This is a crop of a whole-slide image: an H&E-stained breast-cancer sentinel lymph node section at roughly 5× magnification (the crop spans about 0.93 mm).
Question: 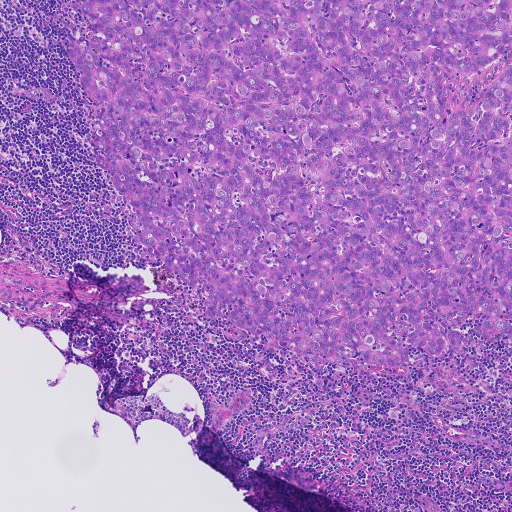
Estimate the proportion of this field that is metastatic tumour.

Choices:
 (A) none: no tumour is outlined
 (B) about 50% or more
 (C) about 25% to 45%
 (D) about 10% to 20%
 (E) about 5% or less

Answer: (B) about 50% or more
About 50% of the field is tumour.
Metastatic tumour outline, simplified to 22 points and listed clockwise in crop pixels (x, y): (511, 0), (508, 333), (483, 336), (481, 312), (449, 325), (463, 335), (459, 345), (430, 356), (416, 345), (405, 368), (322, 367), (269, 334), (206, 318), (206, 285), (188, 284), (134, 241), (124, 196), (95, 160), (96, 105), (68, 50), (93, 32), (80, 5).